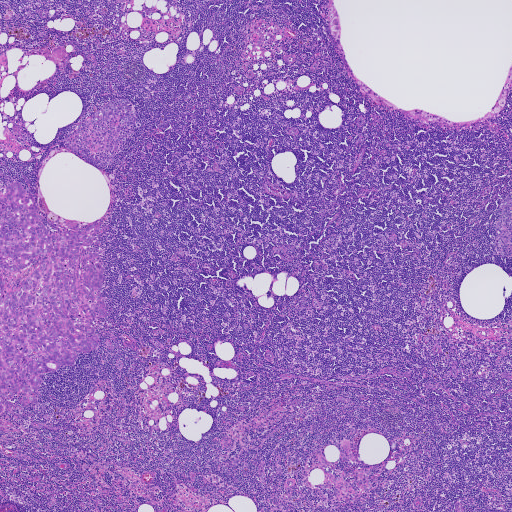
A 1.9-mm field of an H&E-stained sentinel lymph node from a breast-cancer patient (whole-slide image), shown at about 2.5×.
Metastatic tumour outline, simplified to 23 points and listed clockwise in crop pixels (x, y): (7, 178), (32, 196), (50, 235), (100, 226), (88, 251), (100, 252), (99, 263), (106, 270), (100, 291), (110, 313), (93, 322), (98, 348), (76, 353), (70, 367), (40, 374), (42, 396), (23, 404), (24, 394), (15, 393), (5, 398), (13, 407), (2, 413), (0, 191).
The annotated tumour makes up about 5% of the crop.